Image:
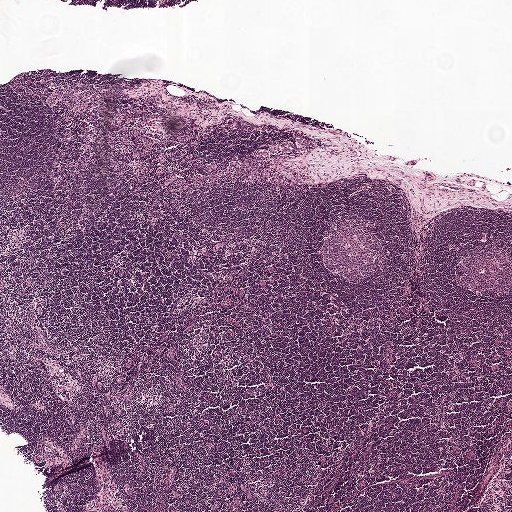
H&E-stained section of a sentinel lymph node (breast cancer), from a whole-slide image, viewed at about 2.5×: the field is about 2.0 mm across.
Question:
Does this lymph node field contain metastatic tumour?
Answer:
Yes.
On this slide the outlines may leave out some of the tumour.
Tumour region outline (a closed clockwise path, crop pixels): (295, 138), (302, 138), (313, 144), (308, 146), (308, 149), (305, 151), (292, 150), (280, 154), (271, 154), (267, 156), (256, 155), (254, 152), (256, 149), (266, 148), (277, 141), (289, 140), (295, 143).
Under 5% of the image area is annotated as tumour.